Question: 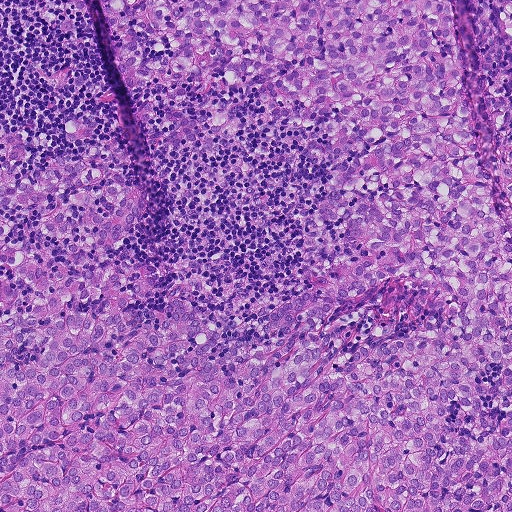
This is a crop of a whole-slide image: an H&E-stained breast-cancer sentinel lymph node section at roughly 10× magnification (the crop spans about 0.46 mm).
Estimate the proportion of this field that is metastatic tumour.

Choices:
 (A) about 10% to 20%
 (B) about 5% or less
 (C) about 50% or more
 (D) none: no tumour is outlined
 (E) about 25% to 45%

Answer: (C) about 50% or more
About 70% of the field is tumour.
Tumour region outline (a closed clockwise path, crop pixels): (148, 0), (461, 0), (502, 167), (511, 511), (0, 511), (0, 135), (24, 136), (14, 180), (64, 154), (146, 191), (110, 255), (157, 268), (139, 320), (178, 292), (214, 355), (376, 256), (316, 212), (340, 186), (327, 123), (267, 121), (232, 71), (129, 90), (128, 36), (176, 43).